Question: 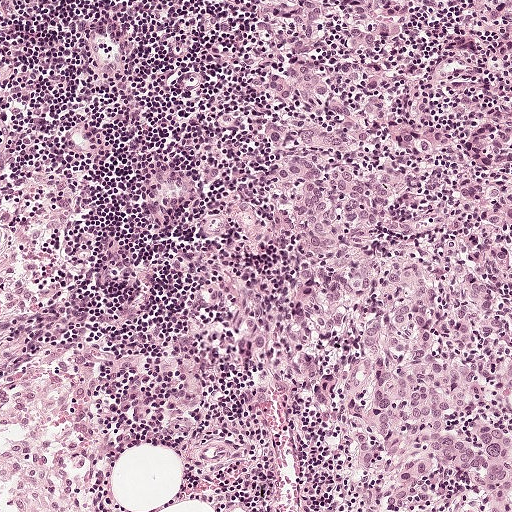
A 0.5-mm field of an H&E-stained sentinel lymph node from a breast-cancer patient (whole-slide image), shown at about 10×.
Roughly what share of this field is metastatic tumour?

Choices:
 (A) about 50% or more
 (B) about 10% to 20%
 (C) none: no tumour is outlined
 (D) about 5% or less
 (E) about 25% to 45%

Answer: (E) about 25% to 45%
About 45% of the field is tumour.
One metastatic tumour region; its boundary, reduced to 11 corners and listed clockwise: (257, 0), (511, 0), (510, 511), (379, 511), (336, 430), (237, 331), (247, 290), (294, 273), (270, 205), (278, 102), (256, 39).